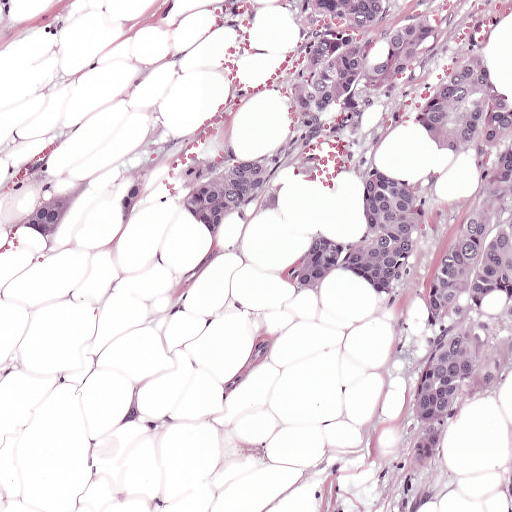
A 0.5-mm field of an H&E-stained sentinel lymph node from a breast-cancer patient (whole-slide image), shown at about 10×.
Three metastatic tumour regions, each outlined as a closed clockwise path in crop pixels (x, y), largest first: region 1: (473, 53), (511, 90), (511, 379), (466, 423), (442, 468), (408, 487), (428, 312), (343, 274), (309, 298), (282, 294), (280, 269), (316, 228), (337, 238), (364, 228), (362, 172), (432, 190), (480, 178), (474, 150), (453, 157), (418, 119), (440, 82); region 2: (302, 0), (499, 0), (307, 144), (279, 187), (212, 238), (190, 219), (140, 214), (122, 220), (84, 200), (42, 242), (26, 214), (78, 186), (140, 184), (180, 204), (207, 172), (298, 129), (308, 54); region 3: (511, 435), (511, 507), (494, 466).
About 25% of this field is tumour.